H&E-stained section of a sentinel lymph node (breast cancer), from a whole-slide image, viewed at about 20×: the field is about 0.23 mm across.
Image:
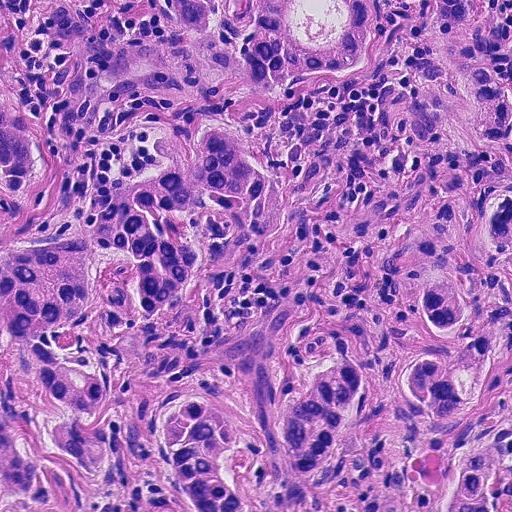
Question:
Does this lymph node field contain metastatic tumour?
Answer:
Yes.
One metastatic tumour region; its boundary, reduced to 21 corners and listed clockwise: (0, 0), (121, 0), (152, 34), (172, 34), (156, 0), (388, 0), (388, 10), (399, 0), (489, 0), (493, 44), (511, 81), (511, 511), (0, 511), (0, 96), (42, 108), (66, 133), (82, 184), (158, 130), (99, 90), (53, 40), (0, 16).
Tumour covers about 95% of the frame.